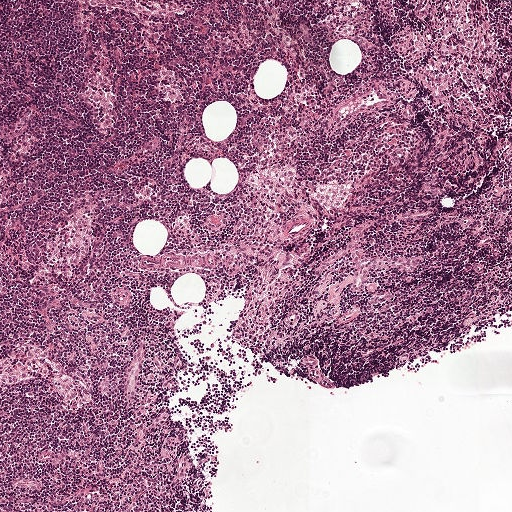
Lymph node section stained with H&E, from a whole-slide image of a breast-cancer sentinel node. Magnification about 5×, about 1 mm across the frame.